This is a crop of a whole-slide image: an H&E-stained breast-cancer sentinel lymph node section at roughly 2.5× magnification (the crop spans about 2.0 mm).
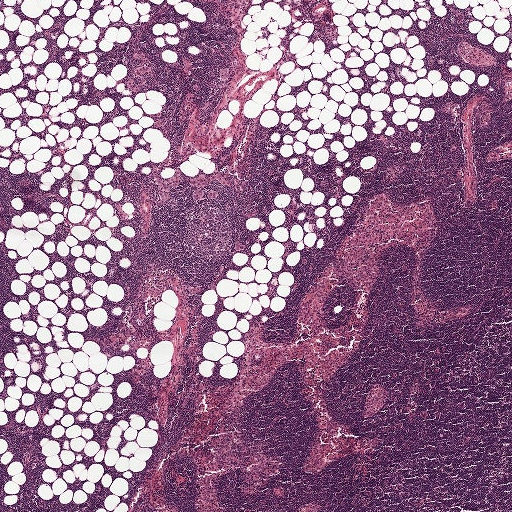
Four metastatic tumour regions, each outlined as a closed clockwise path in crop pixels (x, y), largest first: region 1: (228, 171), (245, 181), (245, 190), (243, 191), (212, 183), (209, 187), (217, 192), (216, 199), (209, 199), (205, 197), (202, 199), (195, 199), (192, 197), (193, 185), (187, 181), (187, 178), (193, 176), (207, 177), (218, 172); region 2: (175, 168), (181, 171), (180, 182), (170, 195), (164, 207), (153, 206), (153, 203), (159, 199), (159, 195), (153, 177), (153, 171), (162, 177), (166, 177); region 3: (139, 49), (145, 55), (150, 67), (150, 70), (146, 76), (147, 82), (140, 90), (132, 90), (128, 88), (126, 84), (118, 85), (117, 83), (118, 80), (127, 81), (135, 77), (136, 68), (142, 66), (140, 62), (132, 58), (132, 51); region 4: (223, 68), (226, 68), (228, 69), (229, 72), (229, 76), (226, 84), (223, 86), (221, 86), (220, 86), (219, 84), (218, 82), (220, 79), (221, 71), (222, 69).
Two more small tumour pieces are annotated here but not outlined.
Under 5% of this field is tumour.